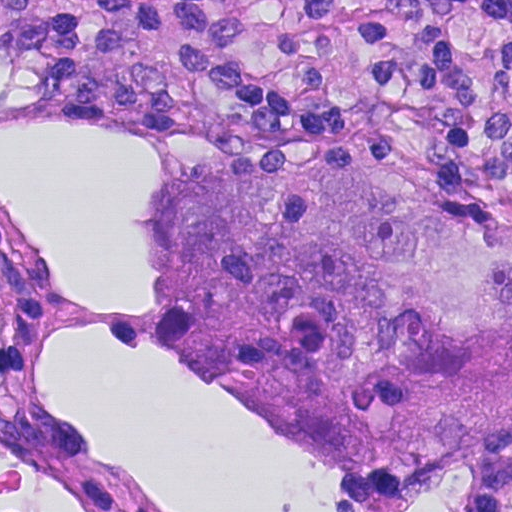
H&E-stained section of a sentinel lymph node (breast cancer), from a whole-slide image, viewed at about 40×: the field is about 0.12 mm across.
Tumour region outline (a closed clockwise path, crop pixels): (357, 157), (466, 221), (511, 233), (511, 439), (341, 480), (165, 339), (147, 243), (168, 198).
The annotated tumour makes up about 35% of the crop.